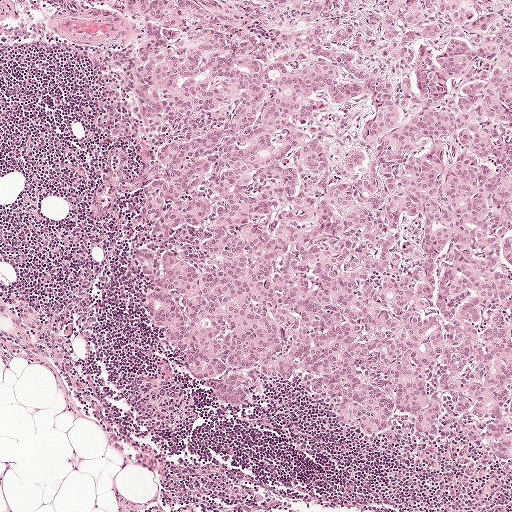
Lymph node section stained with H&E, from a whole-slide image of a breast-cancer sentinel node. Magnification about 5×, about 1 mm across the frame.
Question: Which parts of this field are metastatic tumour? Answer with the outline of each region, in pixels.
Answer: Tumour region outline (a closed clockwise path, crop pixels): (48, 0), (511, 0), (511, 462), (466, 418), (445, 439), (408, 424), (369, 439), (280, 379), (239, 409), (197, 385), (151, 326), (144, 190), (89, 212), (107, 154), (124, 153), (125, 180), (142, 167), (142, 113), (112, 63), (140, 22).
The annotated tumour makes up about 60% of the crop.